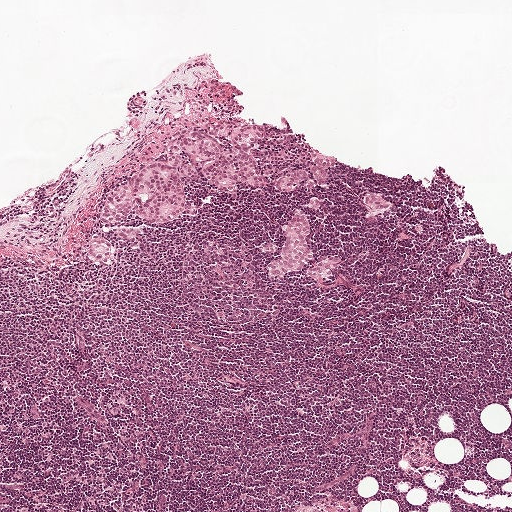
H&E-stained section of a sentinel lymph node (breast cancer), from a whole-slide image, viewed at about 5×: the field is about 1 mm across.
Six metastatic tumour regions, each outlined as a closed clockwise path in crop pixels (x, y), largest first: region 1: (230, 119), (263, 129), (264, 139), (253, 150), (264, 178), (263, 188), (238, 184), (238, 190), (230, 193), (218, 189), (201, 169), (201, 160), (184, 152), (183, 157), (198, 175), (181, 176), (186, 202), (196, 206), (196, 216), (154, 224), (134, 206), (126, 218), (110, 224), (99, 219), (110, 189), (126, 183), (128, 176), (145, 166), (166, 160), (173, 134), (191, 125), (203, 127), (229, 150), (231, 142), (210, 128), (212, 122); region 2: (299, 209), (305, 210), (308, 214), (310, 231), (307, 243), (314, 259), (306, 264), (300, 271), (288, 272), (277, 276), (270, 276), (267, 272), (268, 266), (283, 250), (285, 240), (282, 232), (283, 226); region 3: (317, 155), (336, 156), (336, 168), (328, 171), (329, 182), (327, 185), (321, 185), (308, 179), (298, 183), (293, 190), (288, 191), (280, 191), (275, 187), (279, 180), (288, 172), (300, 169), (312, 170), (312, 165), (316, 163); region 4: (92, 234), (98, 234), (106, 238), (115, 249), (112, 265), (104, 265), (94, 261), (88, 255), (87, 251); region 5: (328, 255), (342, 258), (336, 270), (331, 269), (332, 278), (327, 283), (318, 281), (308, 271), (310, 266), (318, 263), (320, 256); region 6: (373, 192), (390, 204), (390, 207), (378, 210), (369, 208), (363, 199), (366, 194).
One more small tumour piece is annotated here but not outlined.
Tumour covers about 5% of the frame.